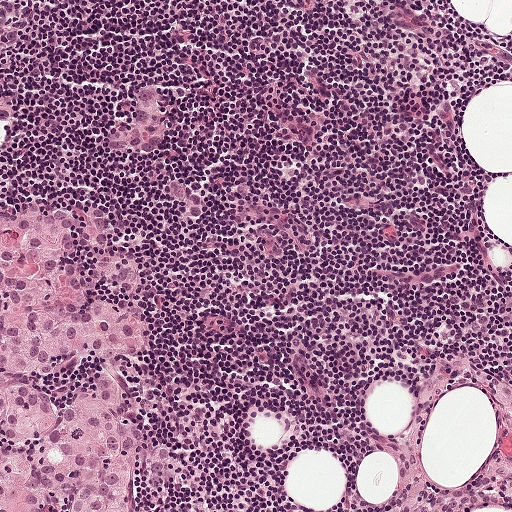
Lymph node section stained with H&E, from a whole-slide image of a breast-cancer sentinel node. Magnification about 10×, about 0.5 mm across the frame.
Metastatic tumour is annotated in this field.
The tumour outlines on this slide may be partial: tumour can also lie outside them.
Outlines of four tumour regions, largest first (closed clockwise paths, crop pixels): region 1: (35, 198), (43, 210), (105, 208), (110, 255), (128, 256), (140, 269), (145, 349), (112, 361), (124, 420), (140, 428), (145, 443), (172, 450), (180, 464), (164, 494), (148, 490), (141, 466), (131, 511), (0, 511), (0, 206); region 2: (146, 85), (156, 88), (165, 115), (165, 143), (149, 154), (124, 154), (101, 145), (110, 128), (128, 120), (132, 102), (139, 90); region 3: (183, 180), (202, 195), (206, 211), (192, 219), (182, 214), (184, 203), (176, 200), (166, 187), (172, 182); region 4: (0, 102), (6, 103), (15, 114), (7, 123), (0, 123).
About 15% of the image area is annotated as tumour.